Question: 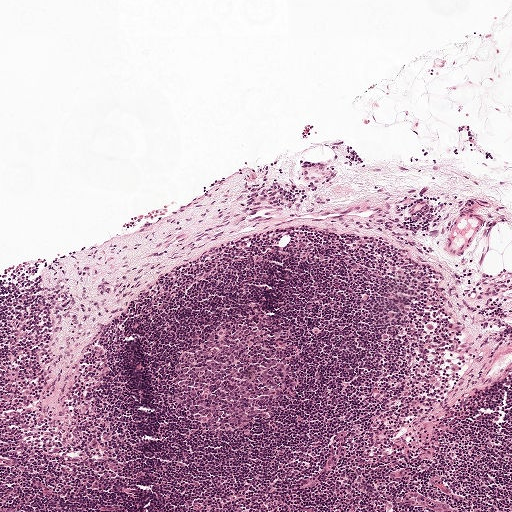
H&E-stained section of a sentinel lymph node (breast cancer), from a whole-slide image, viewed at about 5×: the field is about 1 mm across.
Estimate the proportion of this field that is metastatic tumour.

Choices:
 (A) none: no tumour is outlined
 (B) about 25% to 45%
 (C) about 50% or more
 (D) about 5% or less
 (E) about 10% to 20%

Answer: (A) none: no tumour is outlined
No metastatic tumour is outlined in this field.